Question: 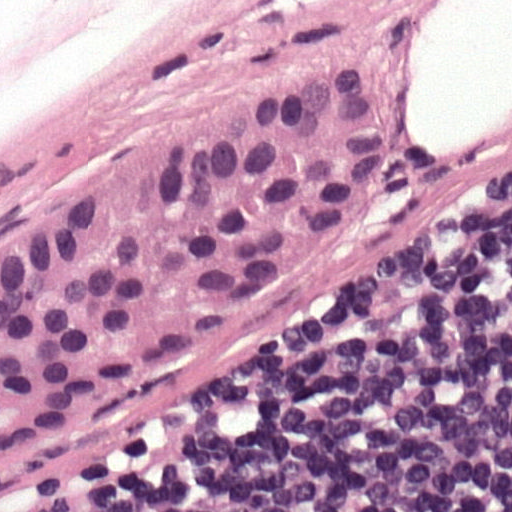
Which magnification is this H&E lymph node field most likely shown at?

Choices:
 (A) about 20×
 (B) about 5×
 (C) about 10×
 (D) about 40×
 (E) about 2.5×

Answer: (D) about 40×
Lymph node section stained with H&E, from a whole-slide image of a breast-cancer sentinel node. Magnification about 40×, about 0.12 mm across the frame.
One metastatic tumour region; its boundary, reduced to 7 corners and listed clockwise: (350, 54), (385, 81), (374, 203), (168, 373), (0, 474), (0, 223), (228, 66).
Tumour covers about 35% of the frame.